Question: 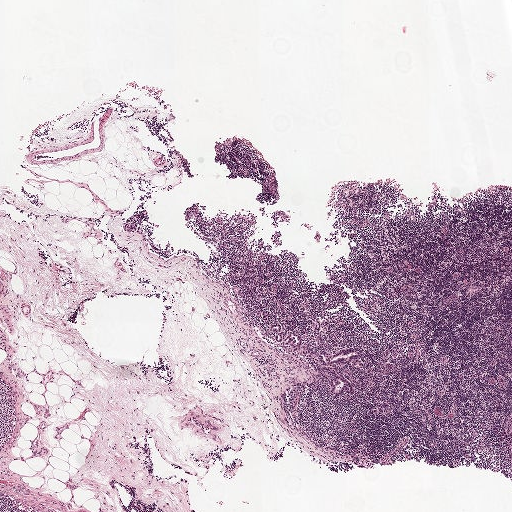
H&E-stained section of a sentinel lymph node (breast cancer), from a whole-slide image, viewed at about 2.5×: the field is about 2.0 mm across.
Roughly what share of this field is metastatic tumour?

Choices:
 (A) about 10% to 20%
 (B) about 5% or less
 (C) about 25% to 45%
 (D) none: no tumour is outlined
 (E) about 50% or more

Answer: (B) about 5% or less
Four metastatic tumour regions, each outlined as a closed clockwise path in crop pixels (x, y), largest first: region 1: (269, 324), (279, 324), (279, 330), (283, 334), (298, 334), (301, 342), (306, 342), (313, 348), (327, 348), (330, 351), (351, 347), (360, 350), (361, 352), (361, 356), (350, 363), (329, 368), (332, 368), (349, 380), (353, 389), (351, 391), (342, 391), (338, 393), (327, 392), (326, 383), (318, 373), (316, 364), (307, 356), (295, 357), (291, 354), (291, 347), (288, 344), (283, 341), (274, 340), (272, 333), (268, 330); region 2: (380, 401), (381, 402), (382, 401), (390, 404), (391, 408), (390, 412), (378, 412), (373, 412), (369, 411), (370, 409), (377, 407); region 3: (255, 308), (262, 308), (266, 311), (267, 313), (266, 319), (265, 319), (262, 319), (258, 318), (253, 315), (252, 313), (253, 310); region 4: (341, 367), (347, 369), (350, 373), (354, 378), (355, 380), (355, 383), (354, 383), (351, 381), (347, 377), (345, 374), (340, 370).
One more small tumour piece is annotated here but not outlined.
Under 5% of the field is tumour.